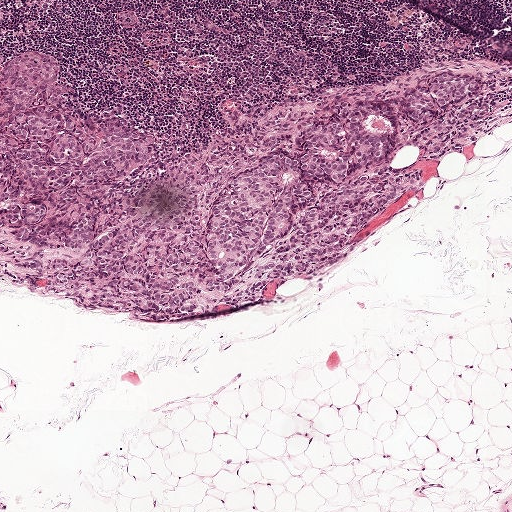
This is a crop of a whole-slide image: an H&E-stained breast-cancer sentinel lymph node section at roughly 5× magnification (the crop spans about 1 mm).
Question: Which parts of this field are metastatic tumour? Answer with the outline of each region, in pixels.
Answer: One metastatic tumour region; its boundary, reduced to 23 corners and listed clockwise: (50, 55), (84, 106), (155, 140), (124, 193), (229, 141), (293, 141), (338, 102), (388, 104), (400, 144), (422, 127), (407, 88), (429, 73), (478, 78), (491, 113), (434, 160), (392, 152), (389, 166), (422, 186), (296, 282), (121, 313), (65, 299), (0, 252), (0, 63).
The annotated tumour makes up about 25% of the crop.